Question: 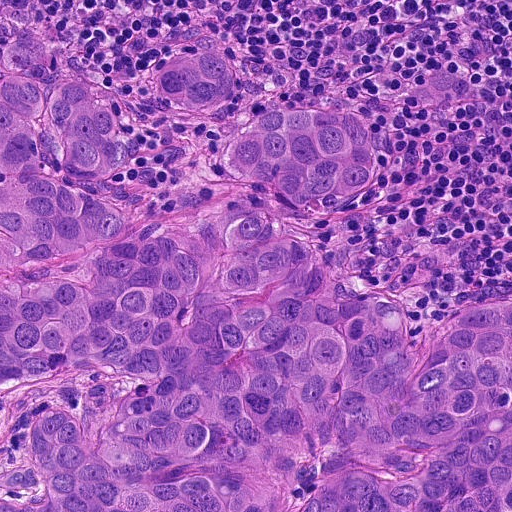
H&E-stained section of a sentinel lymph node (breast cancer), from a whole-slide image, viewed at about 20×: the field is about 0.23 mm across.
About how much of this crop is taken up by metastatic carcinoma?

Choices:
 (A) about 10% to 20%
 (B) about 25% to 45%
 (C) about 50% or more
 (D) about 5% or less
 (E) none: no tumour is outlined

Answer: (C) about 50% or more
About 65% of the field is tumour.
The outlined metastatic tumour's edge, as a closed clockwise path of 24 points: (25, 22), (56, 69), (113, 89), (132, 131), (111, 180), (148, 216), (243, 193), (230, 134), (146, 92), (164, 50), (238, 56), (216, 110), (238, 128), (300, 106), (377, 148), (368, 193), (284, 218), (358, 296), (412, 310), (411, 352), (511, 291), (511, 511), (0, 511), (4, 50).